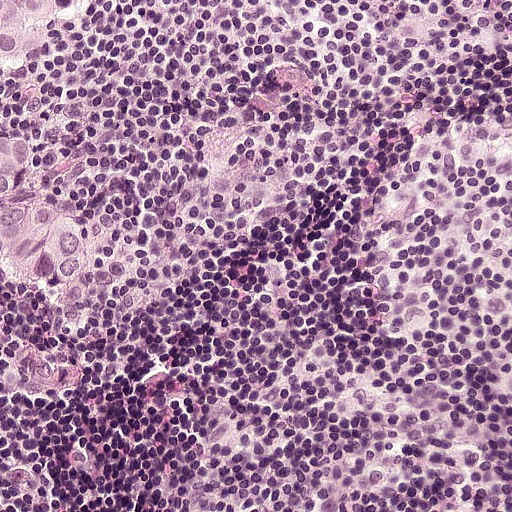
A 0.25-mm field of an H&E-stained sentinel lymph node from a breast-cancer patient (whole-slide image), shown at about 20×.
Question: Which parts of this field are metastatic tumour? Answer with the outline of each region, in pixels.
Answer: Two metastatic tumour regions, each outlined as a closed clockwise path in crop pixels (x, y), largest first: region 1: (0, 132), (14, 132), (29, 137), (32, 142), (28, 186), (32, 196), (72, 212), (86, 234), (86, 246), (78, 276), (52, 291), (30, 290), (7, 276), (7, 273), (1, 273); region 2: (0, 0), (95, 0), (90, 10), (76, 17), (73, 22), (46, 39), (26, 46), (0, 63).
About 5% of the image area is annotated as tumour.